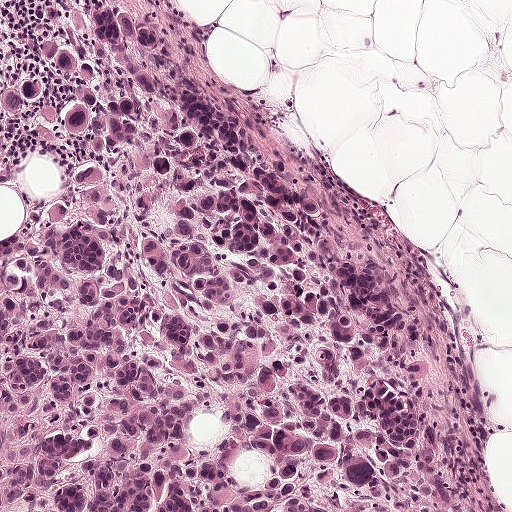
H&E-stained section of a sentinel lymph node (breast cancer), from a whole-slide image, viewed at about 10×: the field is about 0.5 mm across.
Question: Where is the metastatic tumour in this field?
Answer: The outlined metastatic tumour's edge, as a closed clockwise path of 14 points: (0, 0), (125, 0), (246, 108), (294, 175), (349, 211), (412, 299), (446, 422), (493, 511), (0, 511), (0, 244), (19, 241), (67, 178), (41, 157), (0, 188).
About 65% of the image area is annotated as tumour.